Lymph node section stained with H&E, from a whole-slide image of a breast-cancer sentinel node. Magnification about 2.5×, about 2.0 mm across the frame.
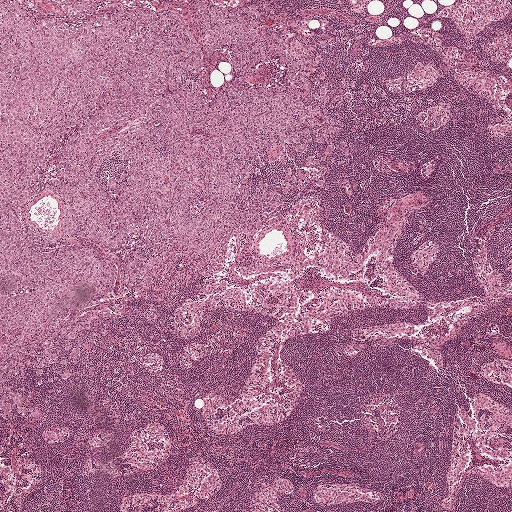
Boundaries of two metastatic tumour regions, simplified and listed clockwise, largest first: region 1: (0, 0), (168, 4), (208, 99), (231, 61), (186, 11), (268, 0), (319, 54), (333, 155), (266, 146), (237, 193), (283, 204), (196, 282), (184, 256), (126, 297), (138, 240), (87, 243), (115, 280), (69, 315), (81, 353), (12, 383), (41, 418), (0, 416); region 2: (278, 155), (283, 157), (285, 160), (284, 165), (291, 170), (291, 175), (294, 175), (296, 179), (296, 182), (293, 185), (291, 191), (286, 193), (280, 191), (284, 172), (283, 167), (276, 162).
Tumour covers about 30% of the frame.